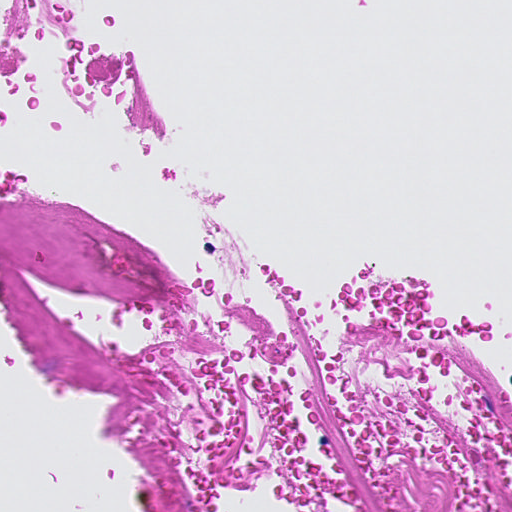
H&E-stained section of a sentinel lymph node (breast cancer), from a whole-slide image, viewed at about 20×: the field is about 0.23 mm across.